A 0.5-mm field of an H&E-stained sentinel lymph node from a breast-cancer patient (whole-slide image), shown at about 10×.
Image:
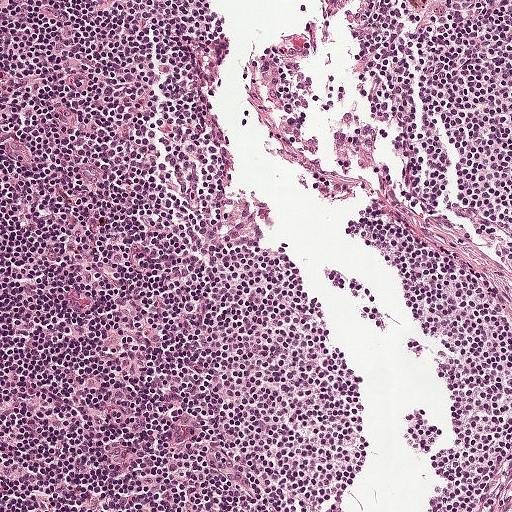
Question:
Does this lymph node field contain metastatic tumour?
Answer:
No. No metastatic tumour is outlined in this field.